This is a crop of a whole-slide image: an H&E-stained breast-cancer sentinel lymph node section at roughly 20× magnification (the crop spans about 0.25 mm).
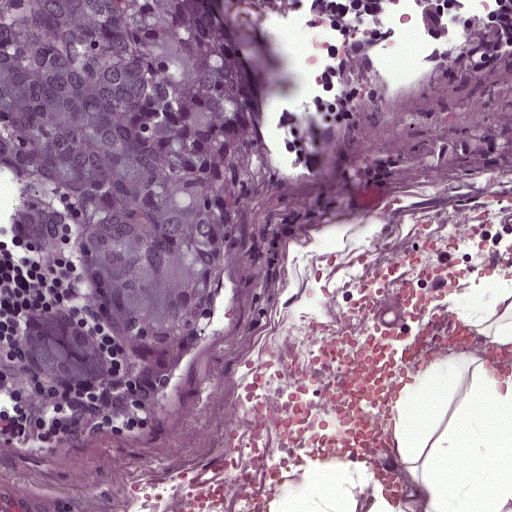
Outlines of two tumour regions, largest first (closed clockwise paths, crop pixels): region 1: (0, 0), (280, 0), (280, 107), (250, 139), (238, 282), (190, 370), (148, 376), (92, 325), (70, 264), (20, 256), (5, 229), (15, 212), (0, 181); region 2: (49, 306), (76, 320), (102, 355), (98, 382), (64, 384), (28, 372), (19, 346), (22, 318).
About 35% of the image area is annotated as tumour.